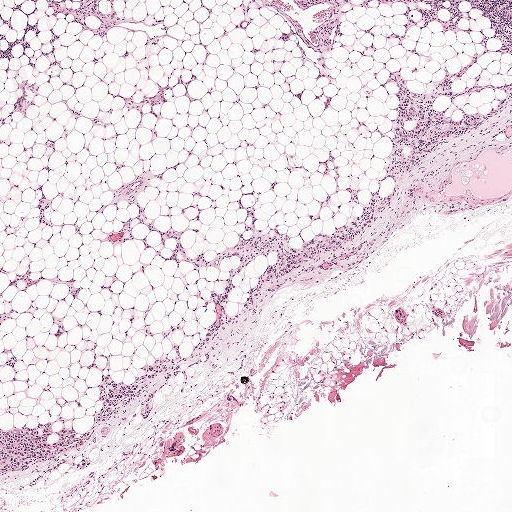
This is a crop of a whole-slide image: an H&E-stained breast-cancer sentinel lymph node section at roughly 2.5× magnification (the crop spans about 2.0 mm).
Eight metastatic tumour regions, each outlined as a closed clockwise path in crop pixels (x, y), largest first: region 1: (191, 71), (196, 74), (196, 78), (188, 88), (188, 91), (194, 98), (195, 100), (189, 99), (184, 94), (182, 84), (173, 88), (167, 89), (166, 90), (167, 103), (164, 104), (154, 103), (157, 112), (157, 117), (154, 117), (151, 114), (140, 116), (135, 111), (126, 111), (124, 101), (113, 97), (116, 94), (123, 94), (132, 101), (138, 101), (141, 98), (155, 94), (161, 88), (172, 85), (177, 80), (178, 74), (181, 81), (186, 78); region 2: (30, 268), (29, 278), (30, 279), (34, 279), (41, 276), (48, 275), (53, 271), (64, 280), (70, 280), (72, 277), (74, 277), (76, 280), (75, 283), (81, 285), (81, 287), (80, 294), (76, 298), (74, 298), (69, 295), (67, 287), (62, 285), (52, 284), (47, 280), (30, 283), (26, 285), (23, 284), (20, 281), (18, 282), (14, 288), (8, 285), (7, 283), (10, 279), (25, 269); region 3: (25, 80), (37, 82), (38, 95), (28, 94), (27, 106), (17, 109), (0, 121), (0, 116), (20, 91), (20, 87), (15, 83); region 4: (42, 183), (43, 188), (44, 193), (49, 199), (47, 204), (44, 208), (43, 215), (46, 220), (52, 223), (52, 225), (51, 227), (47, 227), (36, 221), (38, 216), (38, 212), (37, 209), (34, 208), (34, 207), (36, 203), (36, 200), (40, 196), (38, 191), (35, 189); region 5: (5, 348), (9, 348), (15, 352), (15, 360), (12, 368), (9, 368), (1, 364), (0, 360), (4, 360), (5, 358), (5, 356), (4, 354), (0, 353), (0, 350); region 6: (56, 323), (62, 323), (66, 327), (64, 334), (57, 337), (50, 336), (50, 333); region 7: (321, 93), (331, 95), (331, 97), (329, 106), (326, 108), (324, 108), (323, 105), (323, 100), (325, 97), (323, 96), (322, 96), (319, 99), (316, 99), (314, 98), (314, 96), (316, 94), (319, 94); region 8: (288, 30), (292, 32), (292, 34), (290, 36), (290, 40), (286, 40), (278, 38), (278, 37), (278, 33), (281, 32), (286, 31).
One more annotated tumour region covers about 10% of the frame and lies across most of its width and height.
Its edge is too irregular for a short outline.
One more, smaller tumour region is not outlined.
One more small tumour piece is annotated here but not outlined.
About 15% of this field is tumour.